Lymph node section stained with H&E, from a whole-slide image of a breast-cancer sentinel node. Magnification about 20×, about 0.25 mm across the frame.
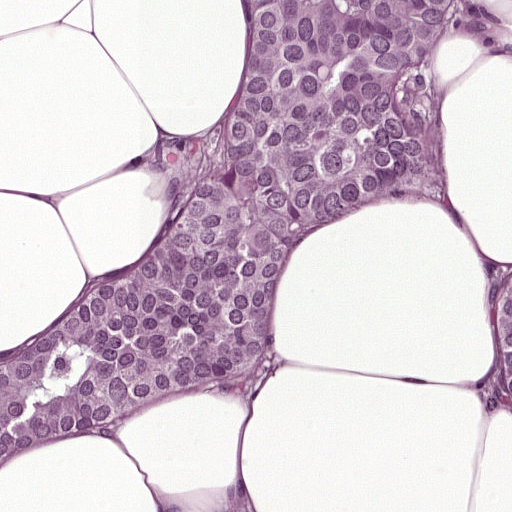
Question: Where is the metastatic tumour in this field? Give each region's outline as (x, y) pixel points.
Answer: Boundaries of two metastatic tumour regions, simplified and listed clockwise, largest first: region 1: (231, 0), (461, 0), (463, 21), (431, 57), (449, 108), (429, 209), (411, 191), (378, 197), (287, 237), (270, 362), (170, 394), (104, 436), (0, 443), (0, 353), (86, 310), (155, 240), (158, 194), (182, 148), (228, 134), (240, 36); region 2: (511, 289), (511, 417), (506, 416), (464, 358).
About 35% of the image area is annotated as tumour.